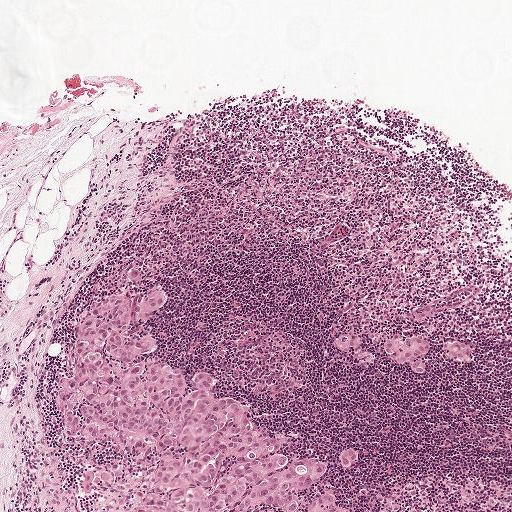
This is a crop of a whole-slide image: an H&E-stained breast-cancer sentinel lymph node section at roughly 5× magnification (the crop spans about 1 mm).
This field holds annotated metastatic tumour.
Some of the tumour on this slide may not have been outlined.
Outlines of five tumour regions, largest first (closed clockwise paths, crop pixels): region 1: (133, 268), (144, 290), (170, 294), (145, 327), (158, 342), (148, 358), (182, 370), (185, 395), (198, 389), (193, 373), (210, 371), (217, 395), (273, 432), (293, 463), (325, 460), (314, 495), (333, 490), (350, 511), (129, 511), (138, 475), (69, 438), (56, 406), (86, 329); region 2: (421, 336), (429, 339), (431, 343), (430, 353), (424, 357), (424, 372), (420, 374), (414, 373), (406, 366), (393, 361), (384, 353), (384, 344), (386, 342), (395, 338); region 3: (453, 341), (466, 342), (472, 345), (472, 355), (471, 363), (454, 362), (446, 358), (444, 348), (446, 344); region 4: (352, 331), (362, 337), (362, 347), (357, 352), (350, 353), (334, 347), (336, 338), (346, 340), (349, 338), (347, 332); region 5: (345, 447), (354, 448), (357, 448), (357, 451), (357, 463), (349, 467), (343, 467), (340, 466), (340, 456), (342, 448).
The annotated tumour makes up about 15% of the crop.